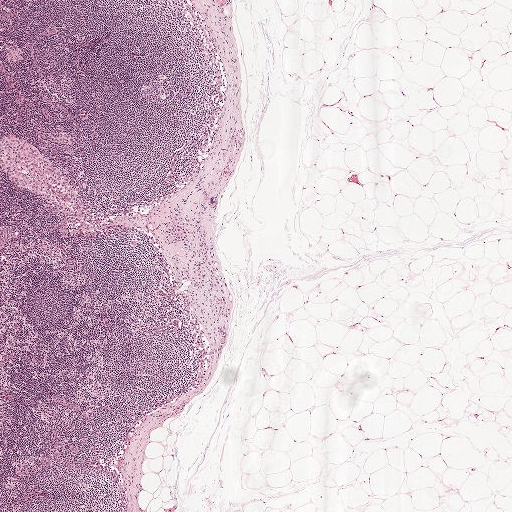
A 2.0-mm field of an H&E-stained sentinel lymph node from a breast-cancer patient (whole-slide image), shown at about 2.5×.
Metastatic tumour outline, simplified to 23 points and listed clockwise in crop pixels (x, y): (173, 216), (185, 221), (194, 235), (212, 241), (214, 263), (222, 274), (229, 310), (226, 319), (218, 319), (220, 332), (213, 355), (206, 338), (197, 337), (197, 332), (204, 328), (204, 321), (190, 301), (190, 283), (182, 271), (187, 264), (187, 252), (162, 240), (164, 225).
Under 5% of the image area is annotated as tumour.